Question: 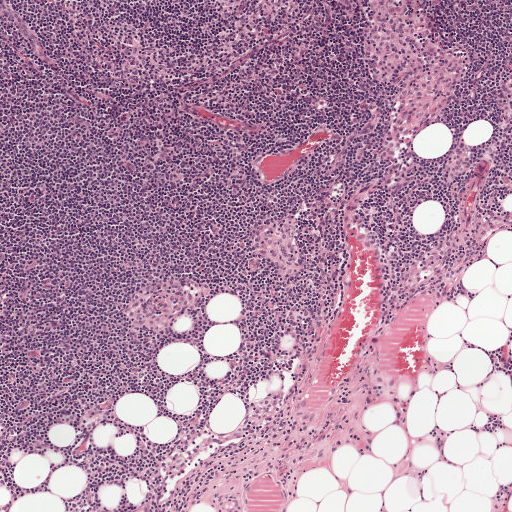
About what magnification does this crop show?

Choices:
 (A) about 40×
 (B) about 10×
 (C) about 20×
 (D) about 5×
 (E) about 2.5×

Answer: (D) about 5×
H&E-stained section of a sentinel lymph node (breast cancer), from a whole-slide image, viewed at about 5×: the field is about 1 mm across.